Lymph node section stained with H&E, from a whole-slide image of a breast-cancer sentinel node. Magnification about 10×, about 0.46 mm across the frame.
Image:
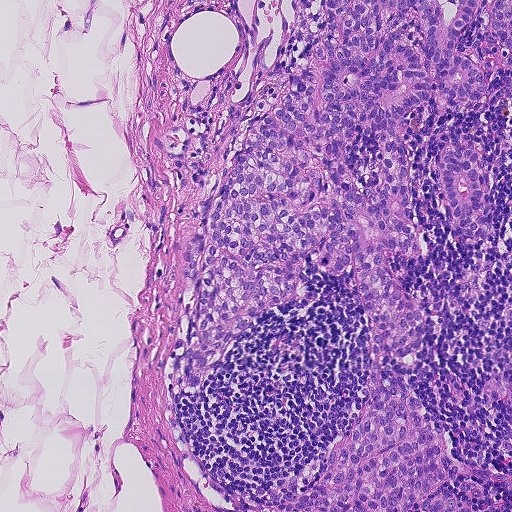
Question:
Does this lymph node field contain metastatic tumour?
Answer:
Yes.
One metastatic tumour region; its boundary, reduced to 36 corners and listed clockwise: (511, 0), (511, 59), (492, 52), (484, 7), (454, 52), (490, 88), (477, 120), (458, 118), (490, 230), (455, 232), (440, 177), (454, 116), (421, 103), (398, 131), (428, 254), (388, 261), (425, 325), (420, 362), (393, 363), (396, 373), (412, 384), (466, 467), (504, 479), (438, 484), (424, 511), (258, 511), (358, 419), (352, 267), (305, 264), (310, 306), (258, 318), (198, 392), (171, 378), (196, 209), (286, 96), (324, 2).
About 35% of the image area is annotated as tumour.